H&E-stained section of a sentinel lymph node (breast cancer), from a whole-slide image, viewed at about 5×: the field is about 1 mm across.
Image:
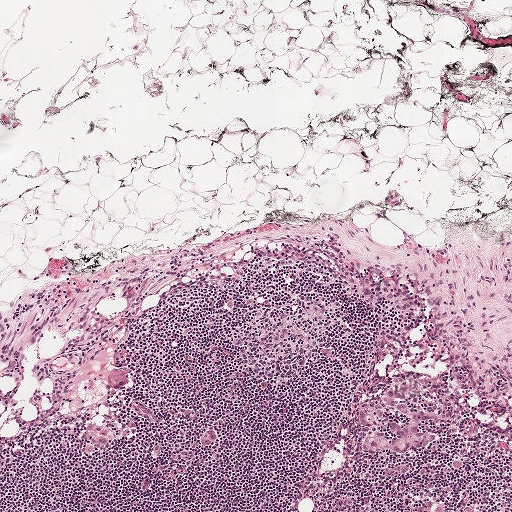
Question:
Does this lymph node field contain metastatic tumour?
Answer:
Yes.
Metastatic tumour outline, simplified to 20 points and listed clockwise in crop pixels (x, y): (406, 388), (411, 407), (424, 408), (443, 417), (437, 421), (430, 418), (423, 420), (425, 429), (439, 432), (439, 438), (428, 447), (406, 451), (390, 449), (374, 451), (363, 447), (365, 429), (356, 410), (372, 398), (381, 398), (389, 389).
Under 5% of the image area is annotated as tumour.